Lymph node section stained with H&E, from a whole-slide image of a breast-cancer sentinel node. Magnification about 2.5×, about 2.0 mm across the frame.
Image:
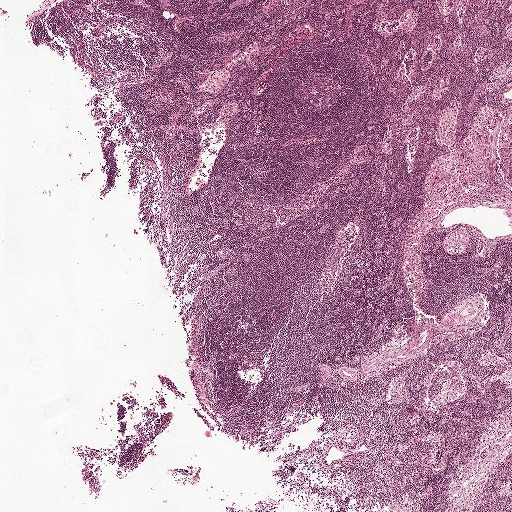
Question:
Does this lymph node field contain metastatic tumour?
Answer:
No. No metastatic tumour is outlined in this field.